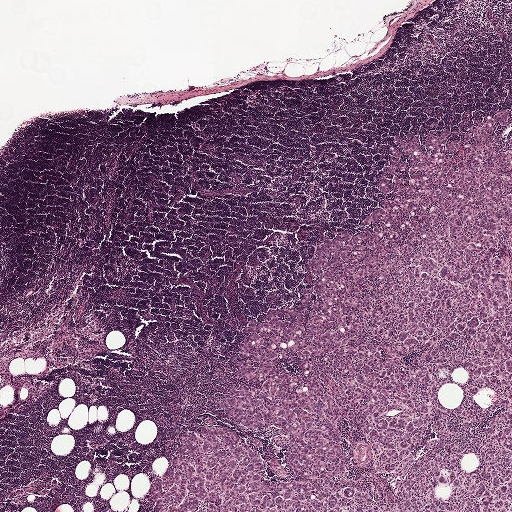
This is a crop of a whole-slide image: an H&E-stained breast-cancer sentinel lymph node section at roughly 2.5× magnification (the crop spans about 2.0 mm).
Question: Where is the metastatic tumour in this field? Give each region's outline as (x, y) pixel points.
Answer: The outlined metastatic tumour's edge, as a closed clockwise path of 24 points: (503, 108), (511, 511), (208, 511), (202, 502), (198, 511), (154, 511), (152, 484), (194, 430), (238, 434), (263, 477), (289, 477), (279, 428), (241, 428), (219, 409), (227, 386), (261, 384), (233, 377), (227, 358), (245, 325), (300, 302), (317, 242), (379, 206), (394, 142), (461, 135).
Tumour covers about 35% of the frame.